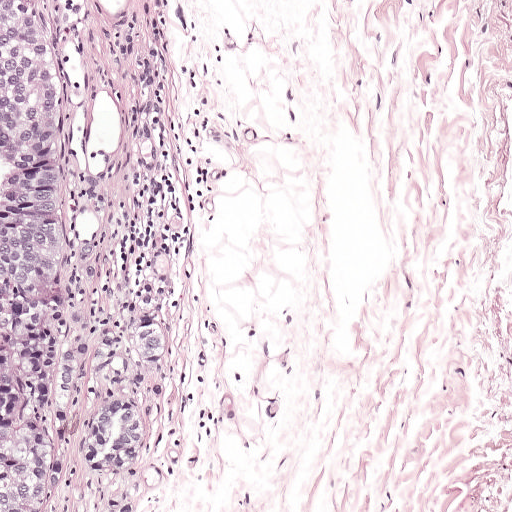
Lymph node section stained with H&E, from a whole-slide image of a breast-cancer sentinel node. Magnification about 10×, about 0.5 mm across the frame.
Question: Where is the metastatic tumour in this field? Give each region's outline as (x, y) pixel points.
Answer: Boundaries of six metastatic tumour regions, simplified and listed clockwise, largest first: region 1: (0, 0), (52, 0), (80, 163), (60, 377), (75, 339), (91, 344), (78, 375), (68, 435), (59, 443), (55, 423), (53, 462), (63, 462), (64, 479), (50, 494), (49, 476), (37, 510), (0, 511); region 2: (126, 398), (134, 402), (149, 424), (143, 444), (132, 463), (115, 473), (87, 462), (82, 443), (92, 407); region 3: (144, 286), (157, 296), (165, 340), (158, 360), (136, 359), (132, 337); region 4: (99, 241), (100, 279), (84, 283), (80, 260), (82, 242); region 5: (167, 381), (167, 396), (150, 418), (142, 408), (154, 382); region 6: (108, 497), (124, 500), (138, 509), (134, 511), (104, 511).
Tumour covers about 15% of the frame.